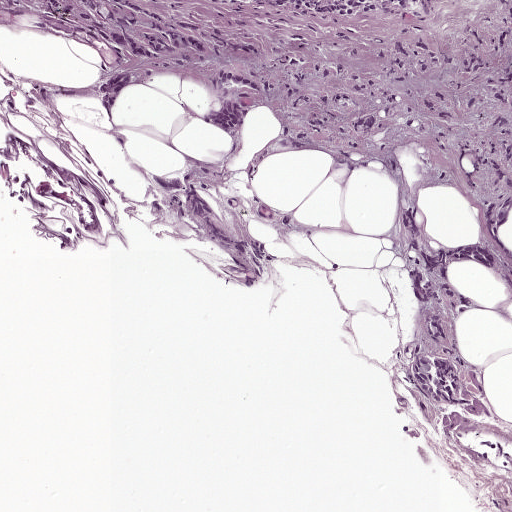
This is a crop of a whole-slide image: an H&E-stained breast-cancer sentinel lymph node section at roughly 10× magnification (the crop spans about 0.5 mm).
Boundaries of seven metastatic tumour regions, simplified and listed clockwise, largest first: region 1: (505, 0), (511, 0), (511, 212), (498, 236), (503, 248), (483, 230), (487, 206), (500, 188), (463, 135), (452, 64); region 2: (400, 202), (414, 204), (423, 216), (420, 239), (439, 245), (481, 242), (503, 252), (503, 269), (484, 267), (464, 260), (448, 271), (445, 288), (436, 305), (420, 305), (410, 292), (399, 232); region 3: (426, 354), (450, 354), (463, 367), (463, 388), (456, 401), (432, 400), (419, 388), (412, 372), (416, 356); region 4: (115, 30), (138, 39), (150, 35), (187, 37), (199, 42), (204, 52), (198, 48), (178, 50), (154, 57), (138, 56), (112, 35); region 5: (229, 96), (243, 102), (245, 114), (239, 126), (231, 129), (222, 127), (208, 121), (205, 114), (224, 104), (225, 97); region 6: (127, 68), (137, 80), (124, 86), (107, 113), (98, 96), (98, 83); region 7: (227, 68), (258, 78), (265, 89), (254, 89), (234, 83), (218, 84), (214, 74).
About 5% of this field is tumour.